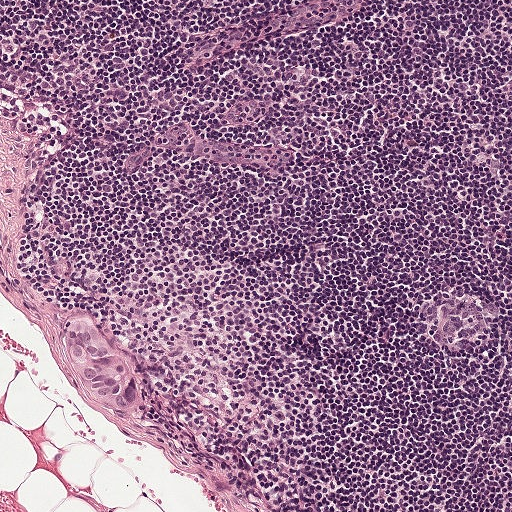
H&E-stained section of a sentinel lymph node (breast cancer), from a whole-slide image, viewed at about 10×: the field is about 0.5 mm across.
This field holds annotated metastatic tumour.
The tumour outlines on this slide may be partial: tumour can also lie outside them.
The outlined metastatic tumour's edge, as a closed clockwise path of 12 points: (81, 309), (98, 314), (132, 358), (139, 378), (139, 394), (132, 411), (120, 412), (110, 410), (76, 386), (70, 363), (60, 344), (63, 322).
Under 5% of the image area is annotated as tumour.